Question: 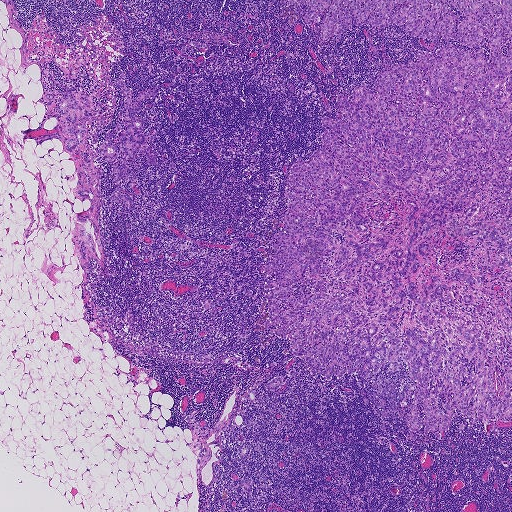
Which magnification is this H&E lymph node field most likely shown at?

Choices:
 (A) about 5×
 (B) about 40×
 (C) about 20×
 (D) about 10×
 (E) about 2.5×

Answer: (E) about 2.5×
A 1.9-mm field of an H&E-stained sentinel lymph node from a breast-cancer patient (whole-slide image), shown at about 2.5×.
Outlines of four tumour regions, largest first (closed clockwise paths, crop pixels): region 1: (511, 0), (510, 429), (460, 433), (455, 414), (411, 440), (406, 414), (363, 400), (372, 373), (322, 381), (264, 330), (292, 162), (322, 115), (344, 121), (339, 94), (446, 42), (364, 23), (319, 42), (323, 14), (308, 28), (280, 1); region 2: (66, 91), (85, 94), (93, 102), (91, 110), (84, 108), (86, 117), (101, 114), (111, 119), (101, 126), (86, 122), (87, 136), (76, 149), (90, 145), (93, 162), (101, 168), (97, 223), (102, 270), (92, 256), (90, 266), (82, 268), (72, 244), (74, 234), (83, 230), (73, 215), (90, 206), (73, 193), (78, 178), (60, 141), (51, 139), (34, 148), (34, 140), (24, 139), (24, 144), (20, 130), (33, 129), (40, 122), (46, 93), (58, 103); region 3: (121, 73), (133, 100), (142, 90), (157, 94), (142, 101), (135, 116), (146, 117), (146, 135), (157, 132), (145, 145), (154, 149), (159, 156), (168, 160), (175, 164), (176, 166), (169, 170), (172, 163), (158, 156), (156, 165), (147, 164), (135, 154), (128, 168), (141, 194), (130, 195), (130, 210), (110, 200), (116, 188), (134, 192), (128, 179), (113, 182), (114, 162), (103, 159), (98, 145), (113, 129), (119, 151), (115, 128), (125, 110), (114, 80); region 4: (278, 375), (283, 375), (283, 380), (282, 385), (280, 389), (275, 391), (270, 391), (266, 389), (265, 384), (269, 380).
About 35% of the image area is annotated as tumour.